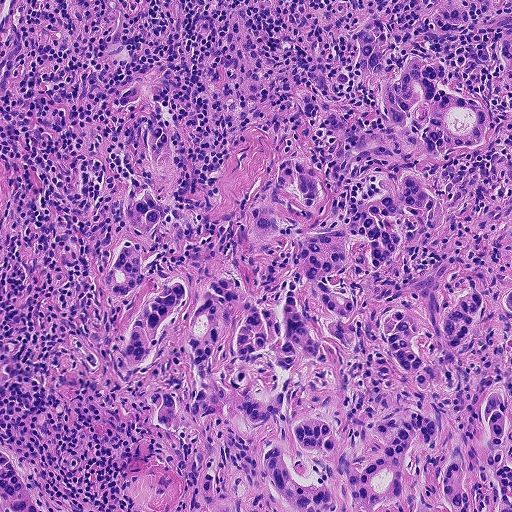
H&E-stained section of a sentinel lymph node (breast cancer), from a whole-slide image, viewed at about 10×: the field is about 0.46 mm across.
Boundaries of two metastatic tumour regions, simplified and listed clockwise, largest first: region 1: (367, 15), (397, 58), (510, 103), (511, 511), (268, 511), (219, 417), (151, 426), (155, 373), (118, 356), (148, 290), (97, 282), (155, 114), (171, 192), (231, 259), (291, 158), (342, 203), (381, 176), (289, 103), (330, 66), (388, 128); region 2: (4, 441), (16, 455), (51, 511), (4, 511), (0, 503), (0, 443).
The annotated tumour makes up about 55% of the crop.